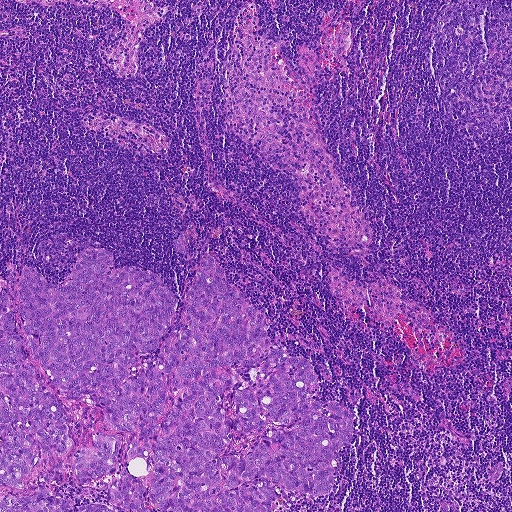
This is a crop of a whole-slide image: an H&E-stained breast-cancer sentinel lymph node section at roughly 5× magnification (the crop spans about 0.93 mm).
Question: Where is the metastatic tumour in this field?
Answer: Two metastatic tumour regions, each outlined as a closed clockwise path in crop pixels (x, y), largest first: region 1: (98, 247), (113, 269), (159, 275), (176, 308), (157, 350), (138, 355), (139, 374), (179, 322), (195, 271), (212, 255), (265, 307), (271, 343), (309, 360), (309, 398), (353, 417), (328, 494), (265, 482), (271, 509), (0, 511), (0, 282), (28, 265), (58, 285); region 2: (182, 230), (186, 233), (188, 252), (182, 253), (176, 250), (173, 245), (178, 238), (180, 231).
Tumour covers about 30% of the frame.